Question: 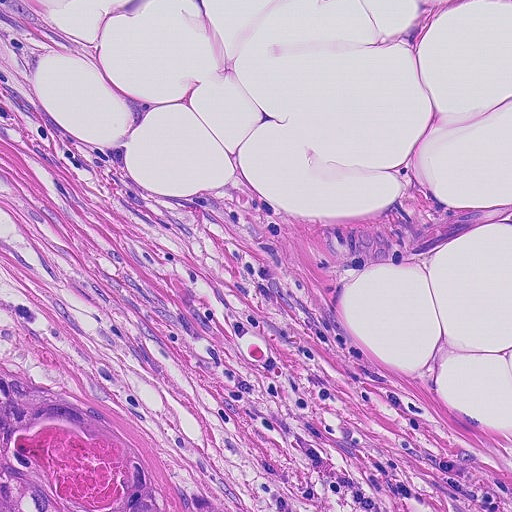
A 0.23-mm field of an H&E-stained sentinel lymph node from a breast-cancer patient (whole-slide image), shown at about 20×.
What fraction of the image area is metastatic tumour?

Choices:
 (A) about 25% to 45%
 (B) none: no tumour is outlined
 (C) about 5% or less
 (D) about 50% or more
 (E) about 10% to 20%

Answer: (E) about 10% to 20%
About 10% of the field is tumour.
One metastatic tumour region; its boundary, reduced to 6 corners and listed clockwise: (0, 247), (80, 337), (120, 413), (158, 446), (198, 511), (0, 511).